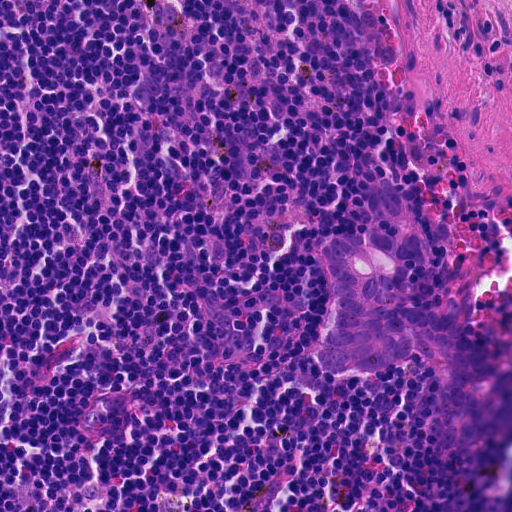
A 0.23-mm field of an H&E-stained sentinel lymph node from a breast-cancer patient (whole-slide image), shown at about 20×.
The outlined metastatic tumour's edge, as a closed clockwise path of 24 points: (384, 182), (404, 188), (416, 204), (431, 242), (437, 287), (476, 330), (481, 368), (472, 408), (482, 426), (478, 446), (459, 453), (435, 446), (426, 429), (438, 370), (424, 356), (404, 358), (388, 372), (328, 372), (316, 357), (334, 300), (316, 264), (315, 242), (368, 216), (370, 196).
About 10% of the image area is annotated as tumour.